H&E-stained section of a sentinel lymph node (breast cancer), from a whole-slide image, viewed at about 5×: the field is about 1.0 mm across.
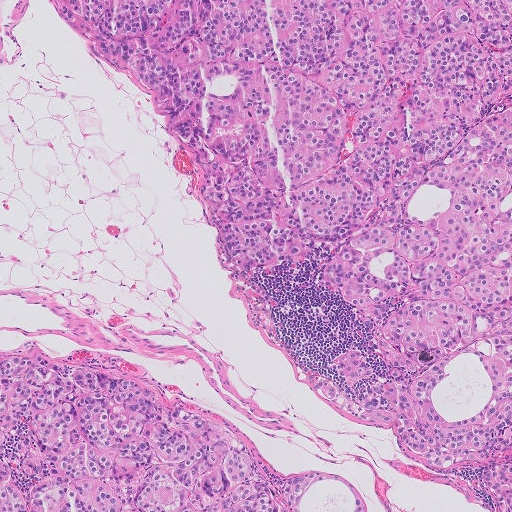
Boundaries of two metastatic tumour regions, simplified and listed clockwise, largest first: region 1: (511, 0), (511, 511), (487, 511), (475, 485), (446, 480), (331, 396), (320, 371), (354, 327), (334, 308), (286, 280), (267, 334), (250, 310), (239, 253), (146, 106), (42, 3); region 2: (0, 361), (106, 370), (239, 431), (256, 454), (280, 469), (335, 472), (357, 491), (355, 511), (0, 511).
About 65% of this field is tumour.